Question: 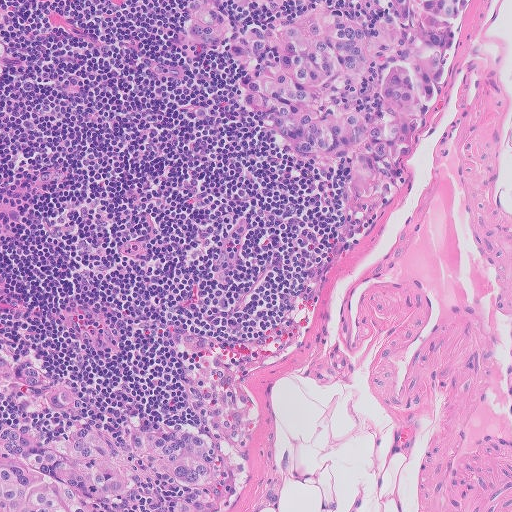
H&E-stained section of a sentinel lymph node (breast cancer), from a whole-slide image, viewed at about 10×: the field is about 0.51 mm across.
What fraction of the image area is metastatic tumour?

Choices:
 (A) about 50% or more
 (B) about 25% to 45%
 (C) about 5% or less
 (D) none: no tumour is outlined
 (E) about 10% to 20%

Answer: (B) about 25% to 45%
Two metastatic tumour regions, each outlined as a closed clockwise path in crop pixels (x, y), largest first: region 1: (177, 0), (476, 0), (455, 44), (444, 105), (416, 163), (378, 206), (321, 209), (254, 114), (166, 45); region 2: (0, 323), (48, 340), (69, 390), (124, 406), (173, 382), (208, 337), (245, 378), (251, 435), (200, 414), (238, 454), (242, 511), (0, 511).
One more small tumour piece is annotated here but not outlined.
About 30% of the field is tumour.